Question: 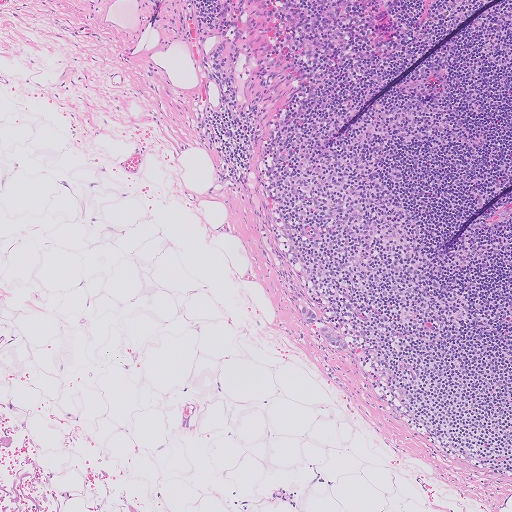
Which magnification is this H&E lymph node field most likely shown at?

Choices:
 (A) about 10×
 (B) about 20×
 (C) about 2.5×
 (D) about 5×
 (E) about 40×

Answer: (D) about 5×
Lymph node section stained with H&E, from a whole-slide image of a breast-cancer sentinel node. Magnification about 5×, about 1.0 mm across the frame.
Two metastatic tumour regions, each outlined as a closed clockwise path in crop pixels (x, y), largest first: region 1: (319, 326), (326, 326), (330, 328), (346, 343), (347, 346), (346, 350), (340, 352), (331, 345), (318, 332), (316, 329); region 2: (304, 304), (308, 308), (315, 312), (316, 315), (316, 319), (316, 322), (312, 323), (309, 323), (304, 319), (300, 312), (299, 309), (300, 305).
Tumour covers under 5% of the frame.